Image:
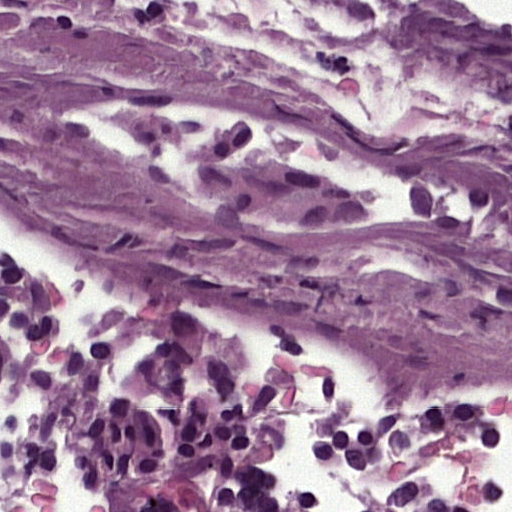
This is a crop of a whole-slide image: an H&E-stained breast-cancer sentinel lymph node section at roughly 40× magnification (the crop spans about 0.12 mm).
Question:
Show where the tumour is in this image.
Answer:
One metastatic tumour region; its boundary, reduced to 6 corners and listed clockwise: (211, 126), (350, 143), (426, 194), (348, 246), (255, 232), (169, 205).
About 10% of this field is tumour.